Image:
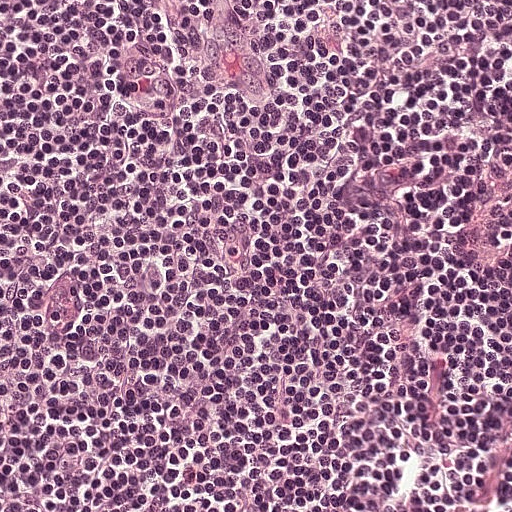
A 0.25-mm field of an H&E-stained sentinel lymph node from a breast-cancer patient (whole-slide image), shown at about 20×.
Question:
Is any metastatic breast cancer visible in this crop?
Answer:
No, this field holds no outlined metastasis.